This is a crop of a whole-slide image: an H&E-stained breast-cancer sentinel lymph node section at roughly 20× magnification (the crop spans about 0.25 mm).
Image:
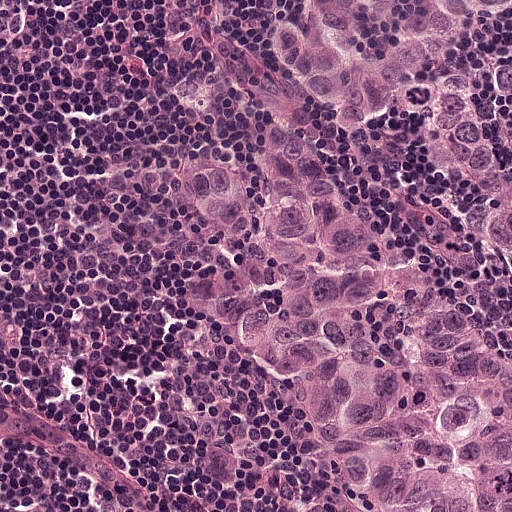
Question:
Is any metastatic breast cancer visible in this crop?
Answer:
Yes.
The outlined metastatic tumour's edge, as a closed clockwise path of 9 points: (511, 0), (511, 511), (352, 511), (310, 461), (264, 435), (222, 390), (179, 293), (176, 134), (130, 2).
About 60% of this field is tumour.